Question: 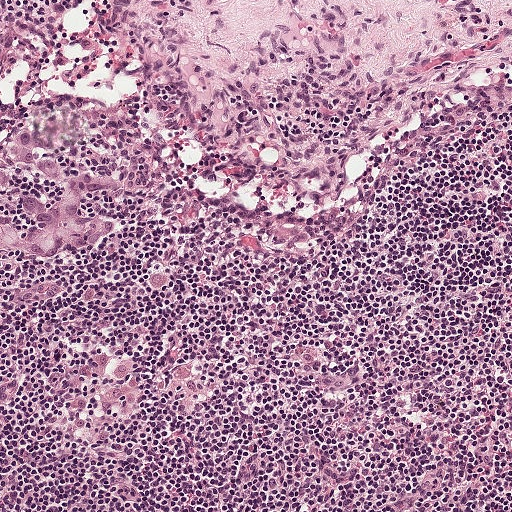
H&E-stained section of a sentinel lymph node (breast cancer), from a whole-slide image, viewed at about 10×: the field is about 0.5 mm across.
About how much of this crop is taken up by metastatic carcinoma?

Choices:
 (A) about 25% to 45%
 (B) about 50% or more
 (C) about 5% or less
 (D) none: no tumour is outlined
 (E) about 10% to 20%

Answer: (C) about 5% or less
About 5% of the field is tumour.
One metastatic tumour region; its boundary, reduced to 20 corners and listed clockwise: (57, 129), (63, 139), (61, 152), (66, 166), (113, 174), (130, 186), (119, 193), (103, 189), (90, 192), (94, 210), (121, 213), (119, 231), (100, 246), (72, 254), (36, 255), (19, 249), (0, 255), (0, 148), (12, 144), (22, 130).